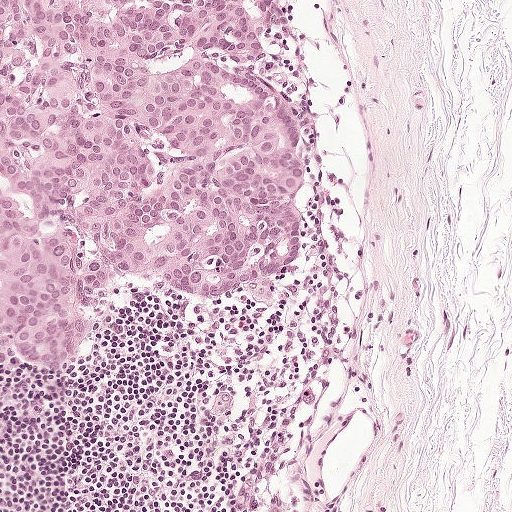
Lymph node section stained with H&E, from a whole-slide image of a breast-cancer sentinel node. Magnification about 10×, about 0.5 mm across the frame.
Question: Is there metastatic carcinoma in this field?
Answer: Yes.
One metastatic tumour region; its boundary, reduced to 13 corners and listed clockwise: (0, 0), (282, 0), (294, 25), (264, 49), (270, 67), (259, 76), (293, 113), (309, 175), (300, 268), (275, 312), (115, 281), (74, 369), (0, 376).
Tumour covers about 35% of the frame.